Lymph node section stained with H&E, from a whole-slide image of a breast-cancer sentinel node. Magnification about 20×, about 0.23 mm across the frame.
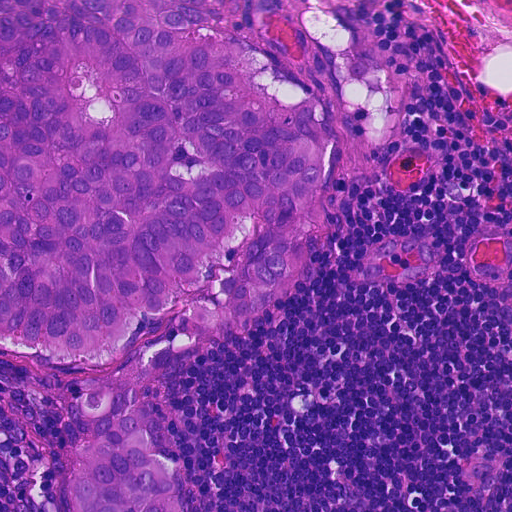
Question: Show where the tumour is in this image.
Answer: Boundaries of two metastatic tumour regions, simplified and listed clockwise, largest first: region 1: (0, 0), (202, 0), (208, 18), (187, 34), (240, 40), (252, 77), (287, 106), (310, 100), (321, 170), (300, 264), (266, 308), (227, 322), (222, 280), (231, 262), (204, 272), (161, 316), (142, 312), (126, 352), (109, 364), (2, 354); region 2: (129, 410), (148, 427), (174, 470), (183, 511), (72, 511), (66, 482), (74, 457), (102, 416).
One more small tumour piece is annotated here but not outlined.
About 40% of the image area is annotated as tumour.